Image:
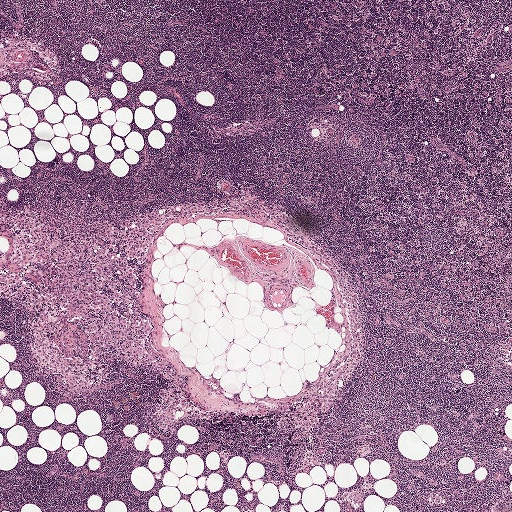
A 2.0-mm field of an H&E-stained sentinel lymph node from a breast-cancer patient (whole-slide image), shown at about 2.5×.
Question:
Does this lymph node field contain metastatic tumour?
Answer:
No: no metastatic tumour is outlined anywhere in this field.